Image:
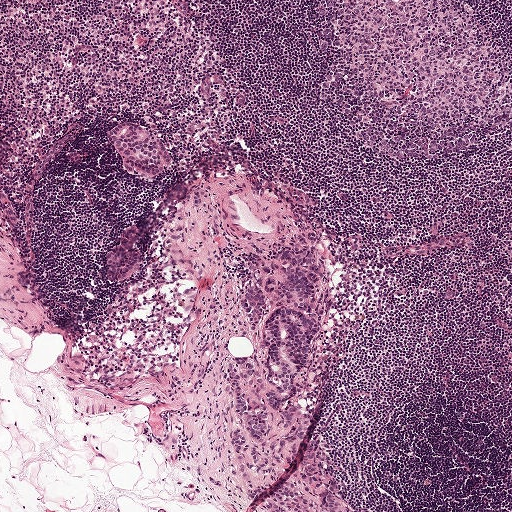
Lymph node section stained with H&E, from a whole-slide image of a breast-cancer sentinel node. Magnification about 5×, about 1 mm across the frame.
Question:
Trace the edge of each tumour region in this crop, as (x, y) pixel points.
Answer:
Outlines of three tumour regions, largest first (closed clockwise paths, crop pixels): region 1: (308, 239), (327, 240), (326, 306), (297, 386), (296, 419), (351, 511), (262, 511), (230, 481), (233, 457), (256, 457), (267, 447), (263, 447), (251, 456), (227, 446), (235, 414), (224, 376), (248, 353), (264, 351), (260, 330), (242, 322), (234, 309), (235, 292), (256, 281), (283, 253); region 2: (123, 119), (147, 128), (153, 135), (161, 138), (170, 151), (167, 170), (155, 178), (142, 178), (124, 171), (118, 164), (113, 146), (107, 139), (109, 130); region 3: (132, 224), (136, 225), (139, 243), (143, 252), (142, 269), (135, 280), (126, 283), (118, 283), (113, 273), (104, 270), (107, 248), (128, 230).
About 10% of the image area is annotated as tumour.